Question: 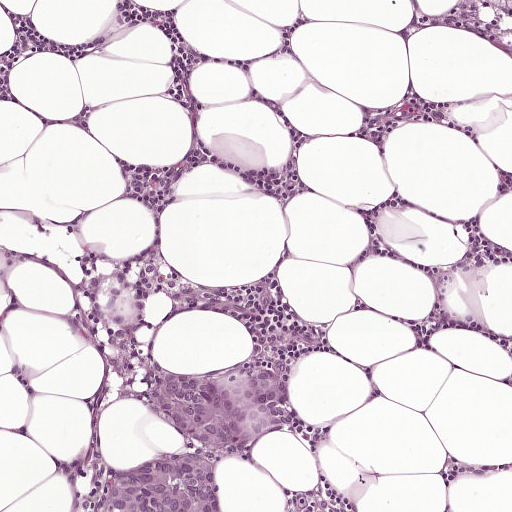
Lymph node section stained with H&E, from a whole-slide image of a breast-cancer sentinel node. Magnification about 10×, about 0.5 mm across the frame.
Estimate the proportion of this field that is metastatic tumour.

Choices:
 (A) about 50% or more
 (B) about 5% or less
 (C) none: no tumour is outlined
 (D) about 25% to 45%
 (E) about 10% to 20%

Answer: (B) about 5% or less
About 5% of the field is tumour.
Metastatic tumour outline, simplified to 18 points and listed clockwise in crop pixels (x, y): (177, 368), (204, 378), (260, 369), (285, 379), (269, 401), (280, 410), (283, 424), (250, 450), (224, 455), (215, 466), (218, 511), (96, 511), (129, 468), (200, 455), (201, 441), (167, 415), (160, 402), (159, 388).